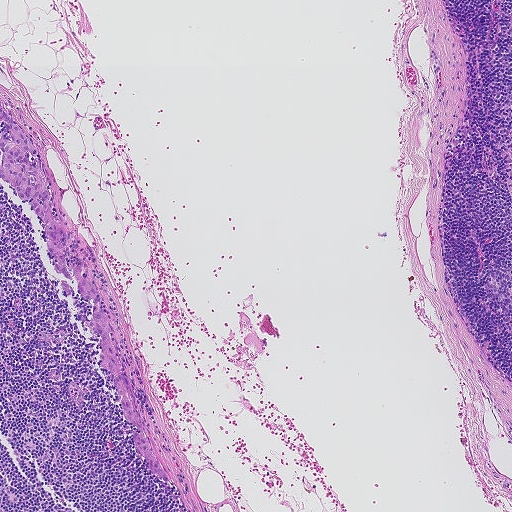
This is a crop of a whole-slide image: an H&E-stained breast-cancer sentinel lymph node section at roughly 5× magnification (the crop spans about 0.93 mm).
Outlines of two tumour regions, largest first (closed clockwise paths, crop pixels): region 1: (14, 119), (38, 154), (25, 153), (25, 162), (40, 170), (50, 190), (51, 215), (64, 225), (64, 259), (89, 271), (99, 285), (100, 310), (108, 313), (120, 372), (126, 374), (143, 430), (172, 482), (169, 484), (135, 450), (132, 434), (139, 433), (126, 422), (113, 376), (99, 362), (99, 337), (84, 327), (84, 321), (91, 320), (91, 304), (77, 294), (73, 278), (72, 281), (52, 266), (43, 225), (29, 203), (15, 196), (0, 177), (0, 136), (13, 141), (8, 125); region 2: (0, 106), (8, 113), (6, 120), (0, 120).
About 5% of this field is tumour.